Lymph node section stained with H&E, from a whole-slide image of a breast-cancer sentinel node. Magnification about 20×, about 0.26 mm across the frame.
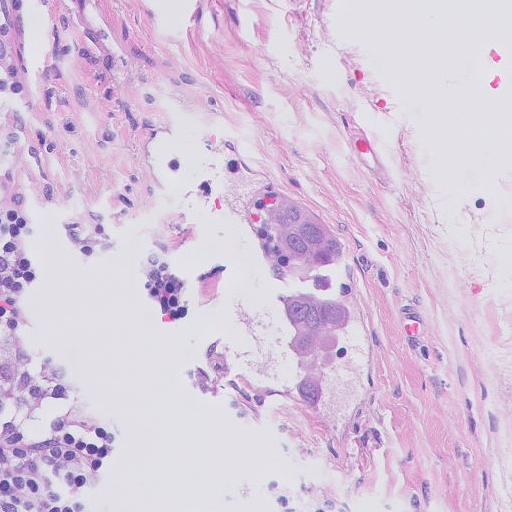
Two metastatic tumour regions, each outlined as a closed clockwise path in crop pixels (x, y), largest first: region 1: (300, 295), (329, 300), (340, 299), (351, 306), (350, 321), (339, 330), (334, 358), (325, 368), (325, 396), (320, 408), (306, 404), (299, 390), (296, 362), (288, 350), (289, 322), (281, 310), (286, 296); region 2: (276, 190), (289, 196), (317, 216), (326, 226), (345, 254), (330, 272), (332, 288), (318, 292), (308, 272), (294, 270), (264, 222), (260, 210), (261, 195).
The annotated tumour makes up about 5% of the crop.